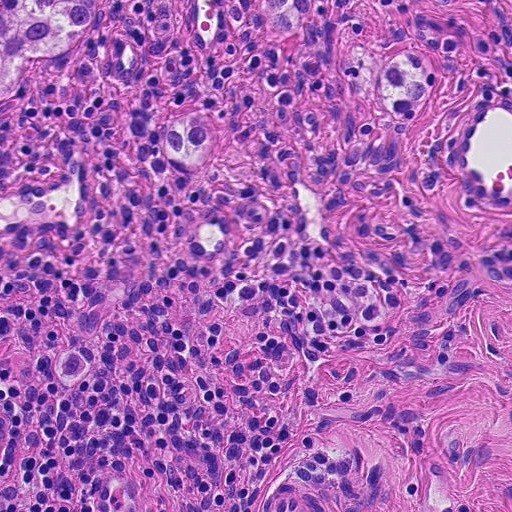
Lymph node section stained with H&E, from a whole-slide image of a breast-cancer sentinel node. Magnification about 20×, about 0.23 mm across the frame.
Outlines of two tumour regions, largest first (closed clockwise paths, crop pixels): region 1: (0, 0), (100, 0), (99, 20), (84, 48), (58, 58), (29, 60), (25, 76), (10, 100), (0, 104); region 2: (364, 41), (375, 64), (398, 52), (423, 48), (437, 60), (437, 87), (427, 110), (405, 123), (386, 108), (375, 83), (362, 91), (344, 80), (342, 54).
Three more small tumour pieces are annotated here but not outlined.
About 5% of the image area is annotated as tumour.